Image:
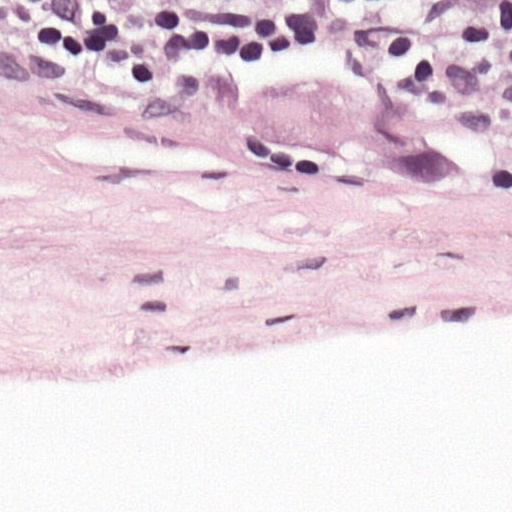
Lymph node section stained with H&E, from a whole-slide image of a breast-cancer sentinel node. Magnification about 40×, about 0.12 mm across the frame.
Question:
Where is the metastatic tumour in this field? Give each region's outline as (x, y) pixel points.
Answer:
The outlined metastatic tumour's edge, as a closed clockwise path of 12 points: (205, 63), (236, 69), (243, 98), (279, 80), (329, 77), (380, 87), (425, 113), (461, 156), (455, 187), (389, 180), (252, 135), (198, 107).
Tumour covers about 5% of the frame.